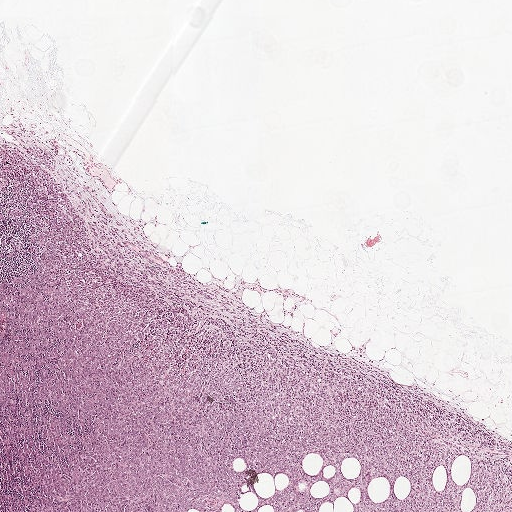
H&E-stained section of a sentinel lymph node (breast cancer), from a whole-slide image, viewed at about 2.5×: the field is about 2.0 mm across.
This field holds annotated metastatic tumour.
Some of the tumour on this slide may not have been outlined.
Tumour region outline (a closed clockwise path, crop pixels): (0, 143), (45, 147), (83, 213), (100, 203), (195, 280), (469, 417), (511, 455), (511, 511), (470, 511), (469, 488), (464, 511), (352, 511), (353, 488), (318, 511), (0, 511).
About 40% of the image area is annotated as tumour.